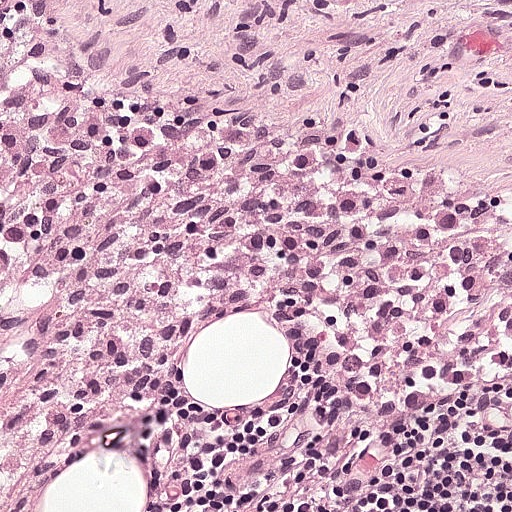
A 0.25-mm field of an H&E-stained sentinel lymph node from a breast-cancer patient (whole-slide image), shown at about 20×.
The outlined metastatic tumour's edge, as a closed clockwise path of 6 points: (511, 0), (511, 249), (364, 222), (243, 180), (143, 112), (52, 4).
About 30% of the image area is annotated as tumour.